Image:
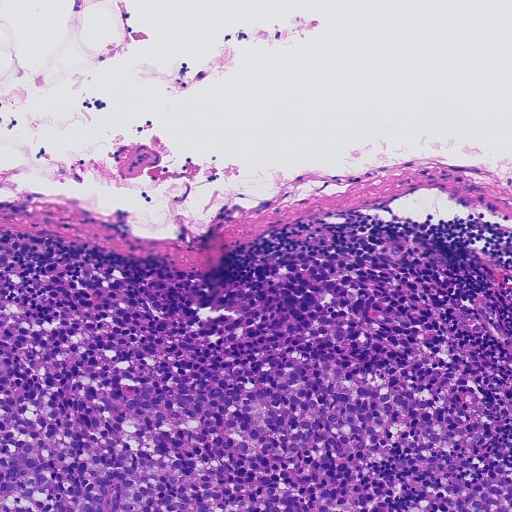
This is a crop of a whole-slide image: an H&E-stained breast-cancer sentinel lymph node section at roughly 10× magnification (the crop spans about 0.46 mm).
Question:
Show where the tumour is in this image.
Answer:
Outlines of two tumour regions, largest first (closed clockwise paths, crop pixels): region 1: (311, 249), (389, 257), (476, 366), (467, 394), (445, 407), (452, 422), (493, 430), (476, 479), (498, 459), (511, 464), (511, 511), (0, 511), (0, 281), (39, 314), (52, 306), (41, 279), (62, 260), (204, 302); region 2: (374, 225), (400, 228), (424, 240), (443, 254), (458, 279), (445, 296), (428, 292), (414, 276), (412, 262), (380, 252), (366, 238).
About 45% of the image area is annotated as tumour.